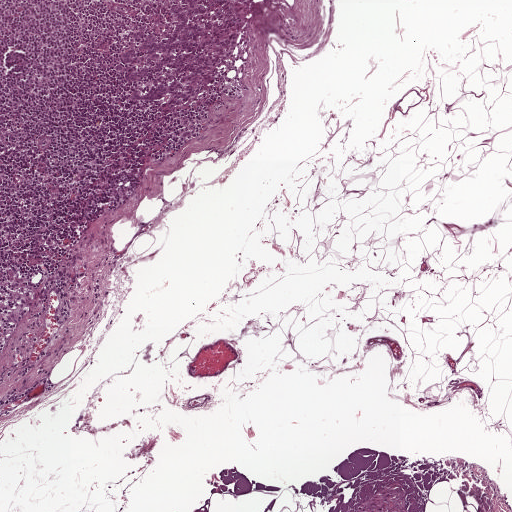
A 1-mm field of an H&E-stained sentinel lymph node from a breast-cancer patient (whole-slide image), shown at about 5×.
Question: Describe where the metastatic carcinoma lies in this crop.
Answer: One metastatic tumour region; its boundary, reduced to 17 corners and listed clockwise: (152, 0), (253, 0), (231, 56), (228, 76), (232, 84), (224, 82), (192, 112), (196, 123), (190, 139), (181, 138), (178, 112), (165, 118), (150, 108), (124, 108), (124, 92), (111, 71), (122, 40).
Tumour covers about 5% of the frame.